Image:
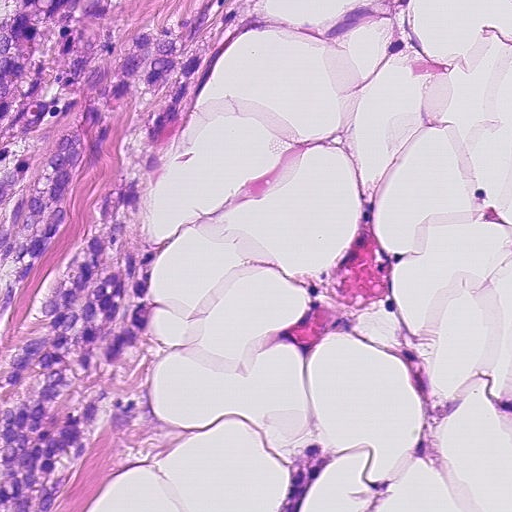
H&E-stained section of a sentinel lymph node (breast cancer), from a whole-slide image, viewed at about 20×: the field is about 0.23 mm across.
Question:
Trace the edge of each tumour region in this crop, as (x, y) pixel points.
Answer:
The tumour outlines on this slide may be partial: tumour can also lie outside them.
Outlines of two tumour regions, largest first (closed clockwise paths, crop pixels): region 1: (0, 0), (137, 0), (125, 28), (185, 0), (257, 0), (164, 170), (150, 422), (136, 446), (106, 448), (70, 496), (74, 511), (0, 511); region 2: (304, 440), (327, 458), (316, 486), (300, 511), (270, 511).
About 30% of the image area is annotated as tumour.